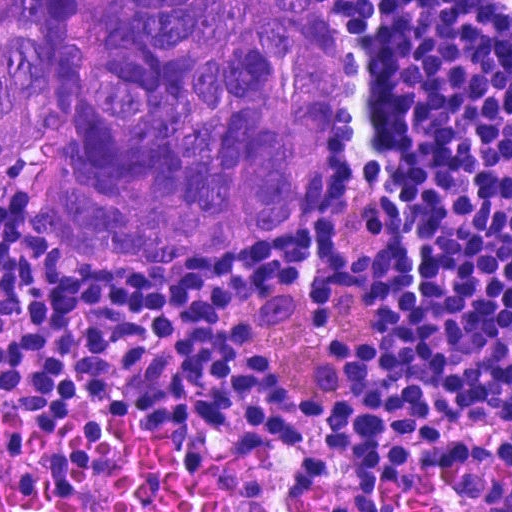
Lymph node section stained with H&E, from a whole-slide image of a breast-cancer sentinel node. Magnification about 40×, about 0.12 mm across the frame.
Metastatic tumour outline, simplified to 11 points and listed clockwise in crop pixels (x, y): (0, 0), (325, 0), (340, 23), (329, 195), (312, 226), (212, 257), (108, 263), (42, 239), (30, 172), (46, 138), (0, 169).
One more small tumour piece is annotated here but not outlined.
About 35% of the image area is annotated as tumour.